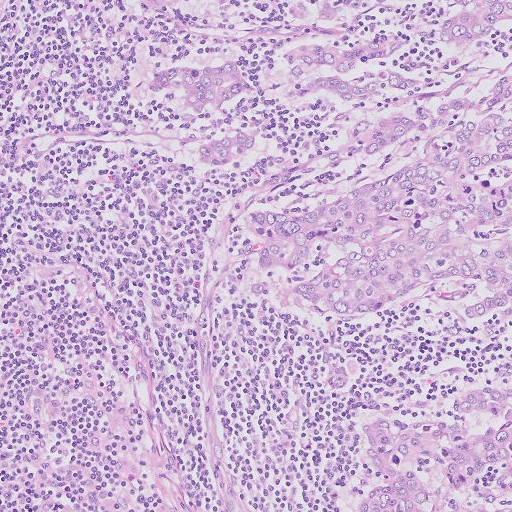
H&E-stained section of a sentinel lymph node (breast cancer), from a whole-slide image, viewed at about 10×: the field is about 0.51 mm across.
Two metastatic tumour regions, each outlined as a closed clockwise path in crop pixels (x, y), largest first: region 1: (511, 0), (511, 329), (346, 321), (285, 293), (233, 243), (226, 222), (232, 172), (252, 156), (207, 166), (144, 83), (158, 66), (204, 62), (218, 40), (102, 3); region 2: (344, 357), (362, 373), (364, 395), (384, 407), (426, 383), (511, 368), (511, 511), (319, 511), (348, 461), (343, 439), (353, 392), (309, 380), (320, 359).
Tumour covers about 45% of the frame.